Question: 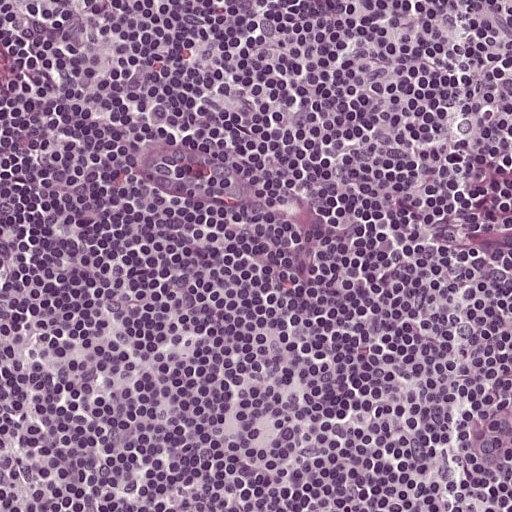
Which magnification is this H&E lymph node field most likely shown at?

Choices:
 (A) about 5×
 (B) about 10×
 (C) about 20×
 (D) about 40×
 (E) about 2.5×

Answer: (C) about 20×
A 0.25-mm field of an H&E-stained sentinel lymph node from a breast-cancer patient (whole-slide image), shown at about 20×.